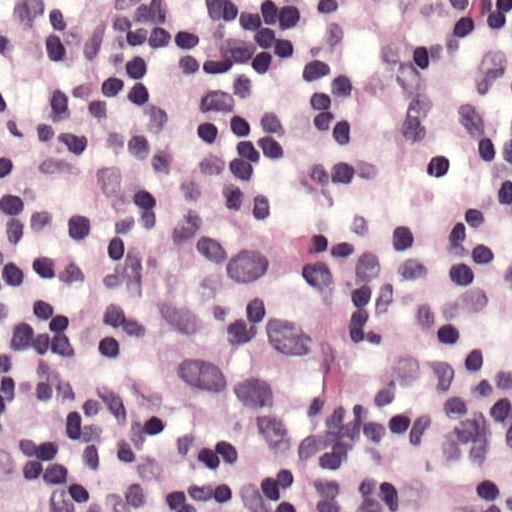
This is a crop of a whole-slide image: an H&E-stained breast-cancer sentinel lymph node section at roughly 40× magnification (the crop spans about 0.12 mm).
Outlines of two tumour regions, largest first (closed clockwise paths, crop pixels): region 1: (236, 227), (319, 250), (333, 293), (331, 364), (293, 406), (237, 422), (178, 415), (134, 363), (142, 293), (182, 247); region 2: (511, 16), (511, 241), (503, 227), (471, 123), (505, 19).
About 15% of the image area is annotated as tumour.